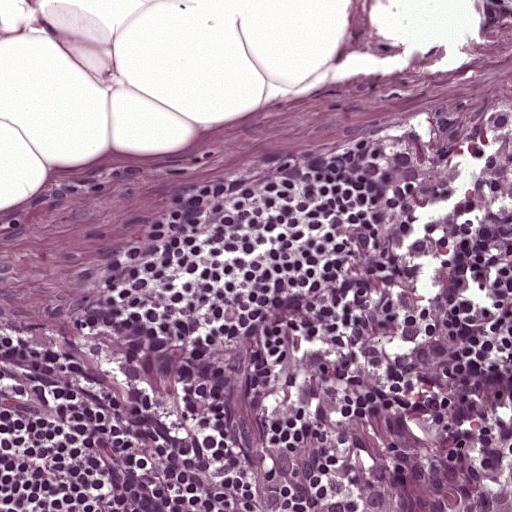
A 0.25-mm field of an H&E-stained sentinel lymph node from a breast-cancer patient (whole-slide image), shown at about 20×.